Question: 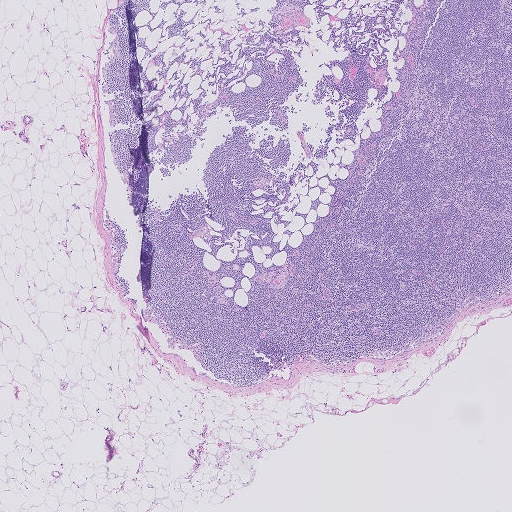
Which magnification is this H&E lymph node field most likely shown at?

Choices:
 (A) about 20×
 (B) about 10×
 (C) about 2.5×
 (D) about 40×
 (E) about 5×

Answer: (C) about 2.5×
This is a crop of a whole-slide image: an H&E-stained breast-cancer sentinel lymph node section at roughly 2.5× magnification (the crop spans about 2.0 mm).